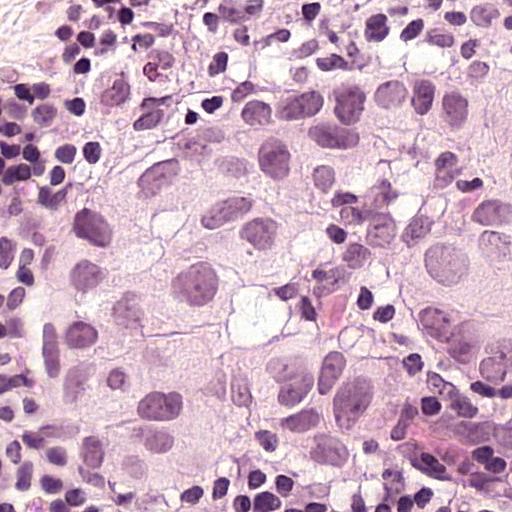
This is a crop of a whole-slide image: an H&E-stained breast-cancer sentinel lymph node section at roughly 40× magnification (the crop spans about 0.12 mm).
One metastatic tumour region; its boundary, reduced to 15 corners and listed clockwise: (309, 27), (359, 52), (511, 43), (511, 390), (394, 421), (381, 471), (359, 495), (306, 487), (144, 493), (53, 452), (34, 399), (37, 262), (87, 174), (240, 90), (294, 52).
The annotated tumour makes up about 65% of the crop.